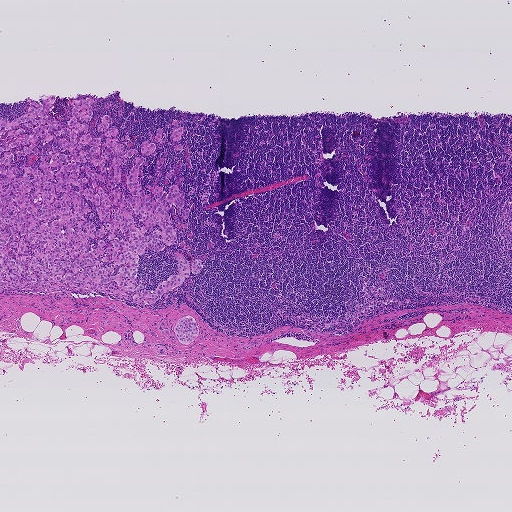
H&E-stained section of a sentinel lymph node (breast cancer), from a whole-slide image, viewed at about 2.5×: the field is about 1.9 mm across.
Question: Is there metastatic carcinoma in this field?
Answer: Yes.
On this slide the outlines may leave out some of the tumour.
Boundaries of two metastatic tumour regions, simplified and listed clockwise, largest first: region 1: (55, 96), (49, 117), (66, 130), (70, 102), (94, 100), (91, 138), (102, 148), (108, 138), (97, 130), (105, 114), (108, 130), (119, 131), (111, 138), (137, 150), (121, 158), (122, 199), (141, 143), (162, 128), (138, 173), (155, 202), (148, 187), (166, 196), (175, 184), (184, 191), (181, 209), (173, 202), (169, 214), (177, 239), (138, 255), (128, 293), (152, 292), (178, 273), (178, 252), (202, 270), (191, 268), (150, 305), (103, 292), (4, 289), (0, 117), (10, 121); region 2: (188, 315), (192, 317), (197, 323), (198, 335), (187, 345), (183, 345), (179, 343), (173, 328), (180, 318).
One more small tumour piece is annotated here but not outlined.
About 10% of the image area is annotated as tumour.

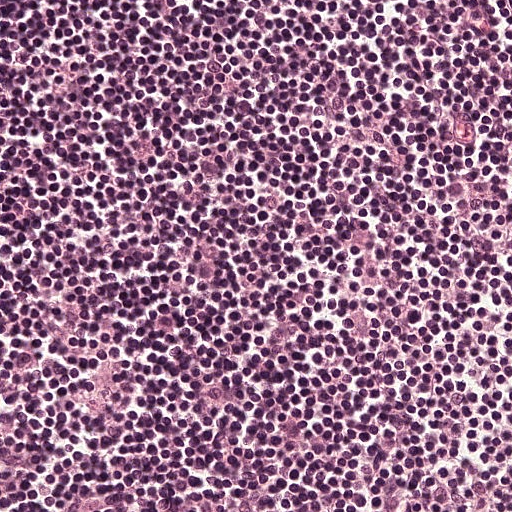
Lymph node section stained with H&E, from a whole-slide image of a breast-cancer sentinel node. Magnification about 20×, about 0.25 mm across the frame.
Question: Is there metastatic carcinoma in this field?
Answer: No, this field holds no outlined metastasis.

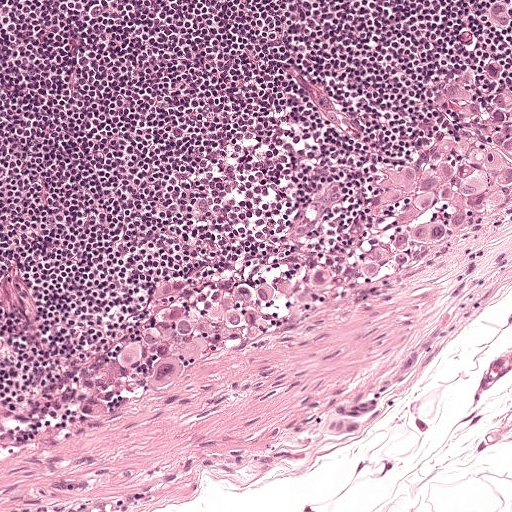
H&E-stained section of a sentinel lymph node (breast cancer), from a whole-slide image, viewed at about 10×: the field is about 0.5 mm across.
Question: Is there metastatic carcinoma in this field?
Answer: Yes.
The outlined metastatic tumour's edge, as a closed clockwise path of 14 points: (511, 0), (511, 229), (430, 276), (390, 272), (354, 248), (340, 314), (248, 373), (159, 400), (70, 388), (76, 367), (144, 298), (336, 226), (312, 182), (300, 59).
About 30% of the image area is annotated as tumour.

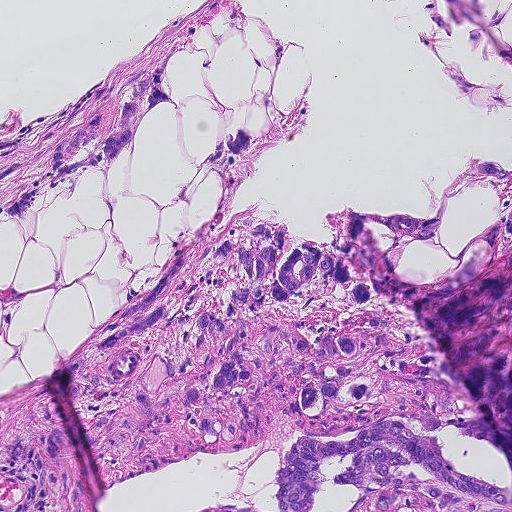
Lymph node section stained with H&E, from a whole-slide image of a breast-cancer sentinel node. Magnification about 10×, about 0.46 mm across the frame.
Question: Is there metastatic carcinoma in this field?
Answer: Yes.
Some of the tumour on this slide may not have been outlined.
Outlines of four tumour regions, largest first (closed clockwise paths, crop pixels): region 1: (276, 130), (230, 202), (232, 219), (252, 214), (315, 244), (332, 242), (325, 206), (428, 216), (463, 164), (478, 156), (511, 168), (511, 511), (0, 511), (0, 396), (144, 293), (173, 246), (215, 214), (222, 180), (210, 168), (193, 170), (220, 134); region 2: (162, 64), (163, 82), (170, 98), (148, 111), (118, 160), (42, 193), (22, 219), (2, 217), (0, 142), (69, 102), (110, 69), (116, 74), (105, 130), (123, 99); region 3: (441, 0), (468, 0), (477, 5), (499, 36), (511, 44), (511, 70), (477, 51), (464, 40), (466, 23), (449, 30), (444, 19); region 4: (7, 283), (13, 284), (27, 296), (22, 302), (6, 304), (0, 301), (0, 285).
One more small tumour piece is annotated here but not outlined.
The annotated tumour makes up about 55% of the crop.